Image:
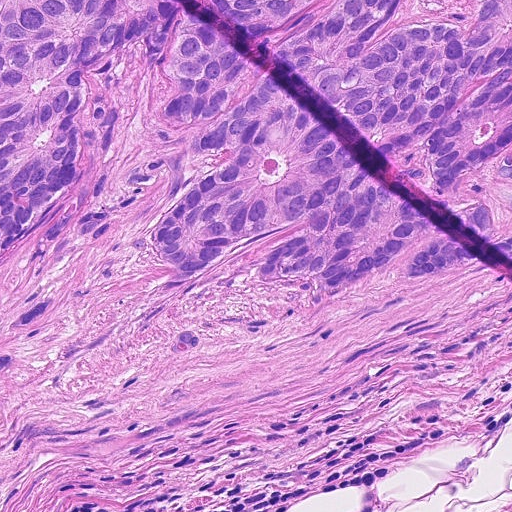
H&E-stained section of a sentinel lymph node (breast cancer), from a whole-slide image, viewed at about 20×: the field is about 0.23 mm across.
Question:
Is any metastatic breast cancer visible in this crop?
Answer:
Yes.
Metastatic tumour outline, simplified to 20 points and listed clockwise in crop pixels (x, y): (0, 0), (511, 0), (511, 274), (482, 264), (400, 284), (384, 270), (305, 311), (308, 286), (255, 278), (287, 234), (180, 278), (152, 249), (158, 208), (222, 158), (180, 161), (154, 128), (148, 66), (118, 76), (122, 142), (0, 276).
About 50% of this field is tumour.